H&E-stained section of a sentinel lymph node (breast cancer), from a whole-slide image, viewed at about 2.5×: the field is about 2.0 mm across.
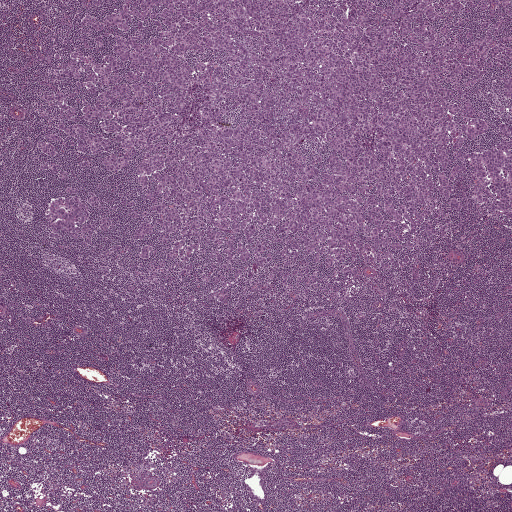
Boundaries of two metastatic tumour regions, simplified and listed clockwise, largest first: region 1: (113, 0), (511, 0), (511, 102), (472, 89), (462, 150), (511, 123), (511, 223), (463, 179), (400, 273), (148, 281), (105, 254), (124, 211), (47, 235), (66, 187), (140, 194), (78, 149), (38, 169); region 2: (90, 0), (106, 0), (104, 3), (99, 8), (91, 6), (89, 3).
About 45% of the image area is annotated as tumour.